This is a crop of a whole-slide image: an H&E-stained breast-cancer sentinel lymph node section at roughly 5× magnification (the crop spans about 1 mm).
Image:
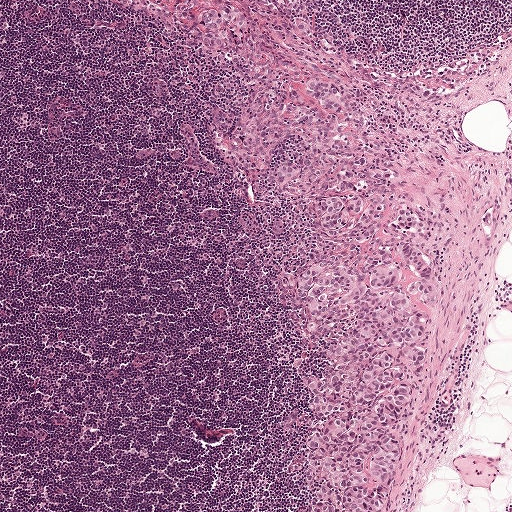
Question:
Show where the tumour is in this image.
Answer:
Outlines of three tumour regions, largest first (closed clockwise paths, crop pixels): region 1: (325, 135), (392, 164), (400, 187), (387, 206), (423, 212), (421, 239), (434, 246), (441, 279), (409, 431), (374, 511), (302, 511), (309, 486), (289, 466), (306, 448), (308, 385), (360, 319), (352, 309), (310, 332), (278, 282), (331, 241), (314, 206), (275, 191), (267, 176); region 2: (234, 4), (241, 7), (247, 14), (248, 19), (242, 35), (229, 52), (208, 55), (201, 53), (195, 46), (195, 36), (200, 25), (200, 20), (196, 14), (210, 7); region 3: (322, 73), (342, 87), (346, 95), (346, 116), (338, 117), (324, 110), (312, 96), (306, 92), (303, 83), (305, 79).
Tumour covers about 15% of the frame.